H&E-stained section of a sentinel lymph node (breast cancer), from a whole-slide image, viewed at about 2.5×: the field is about 1.9 mm across.
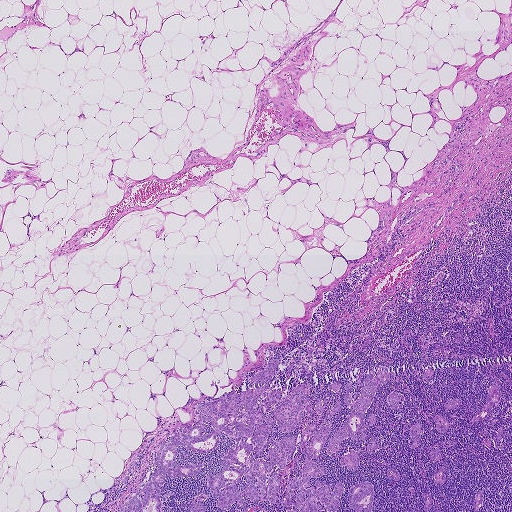
Outlines of the eight largest metastatic tumour regions, each a closed clockwise path in crop pixels (x, y), largest first: region 1: (271, 353), (281, 360), (269, 384), (279, 401), (301, 382), (309, 391), (299, 426), (282, 432), (275, 413), (260, 455), (237, 454), (248, 466), (270, 461), (272, 440), (294, 438), (291, 462), (264, 473), (279, 477), (275, 502), (246, 495), (217, 508), (206, 475), (236, 443), (223, 431), (209, 452), (175, 448), (177, 464), (204, 466), (189, 477), (165, 473), (161, 511), (118, 511), (131, 496), (141, 503), (162, 442), (224, 393), (265, 384), (251, 376); region 2: (331, 421), (330, 430), (323, 450), (318, 458), (311, 459), (327, 468), (328, 472), (320, 477), (310, 478), (309, 486), (304, 487), (305, 489), (315, 487), (316, 481), (319, 481), (326, 482), (326, 484), (341, 481), (344, 486), (338, 509), (334, 511), (328, 511), (318, 501), (322, 508), (318, 511), (287, 511), (301, 506), (295, 508), (292, 505), (287, 506), (282, 503), (282, 499), (288, 483), (300, 474), (301, 466), (305, 455), (304, 449), (313, 434); region 3: (384, 366), (388, 374), (388, 379), (386, 383), (378, 382), (365, 416), (366, 430), (364, 432), (366, 436), (365, 441), (362, 441), (359, 435), (355, 439), (348, 438), (343, 440), (340, 449), (333, 454), (328, 455), (326, 450), (326, 442), (341, 427), (354, 408), (351, 409), (347, 407), (344, 400), (346, 384), (351, 383), (348, 392), (353, 403), (364, 386), (363, 382), (366, 374), (369, 374), (370, 371), (375, 376), (377, 368); region 4: (365, 481), (372, 484), (373, 495), (371, 511), (356, 511), (348, 504), (348, 494), (353, 485); region 5: (495, 382), (497, 383), (499, 388), (498, 402), (492, 407), (490, 415), (481, 421), (473, 422), (471, 420), (472, 418), (485, 404), (490, 385); region 6: (352, 449), (358, 451), (358, 463), (356, 469), (348, 469), (346, 466), (342, 466), (339, 463), (339, 456), (347, 454); region 7: (394, 392), (399, 393), (404, 398), (402, 406), (401, 408), (396, 409), (390, 408), (388, 407), (387, 399), (389, 394); region 8: (416, 422), (421, 424), (421, 427), (419, 434), (421, 442), (417, 446), (410, 448), (409, 446), (412, 443), (409, 438), (408, 430).
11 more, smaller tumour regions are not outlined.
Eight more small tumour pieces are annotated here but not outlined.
About 10% of the image area is annotated as tumour.